Question: 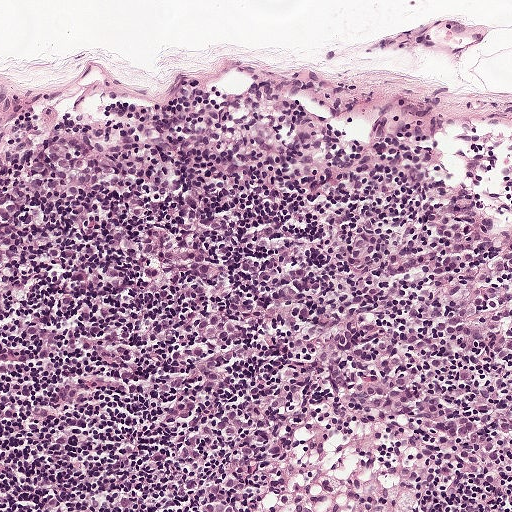
H&E-stained section of a sentinel lymph node (breast cancer), from a whole-slide image, viewed at about 10×: the field is about 0.5 mm across.
About how much of this crop is taken up by metastatic carcinoma?

Choices:
 (A) about 25% to 45%
 (B) none: no tumour is outlined
 (C) about 50% or more
 (D) about 5% or less
 (E) about 10% to 20%

Answer: (E) about 10% to 20%
About 10% of the field is tumour.
Two metastatic tumour regions, each outlined as a closed clockwise path in crop pixels (x, y), largest first: region 1: (130, 116), (148, 148), (147, 178), (119, 200), (54, 218), (18, 236), (12, 242), (11, 280), (0, 309), (0, 128), (54, 118); region 2: (511, 222), (511, 323), (462, 314), (447, 306), (437, 287), (437, 272), (440, 267), (472, 242).